This is a crop of a whole-slide image: an H&E-stained breast-cancer sentinel lymph node section at roughly 20× magnification (the crop spans about 0.25 mm).
Image:
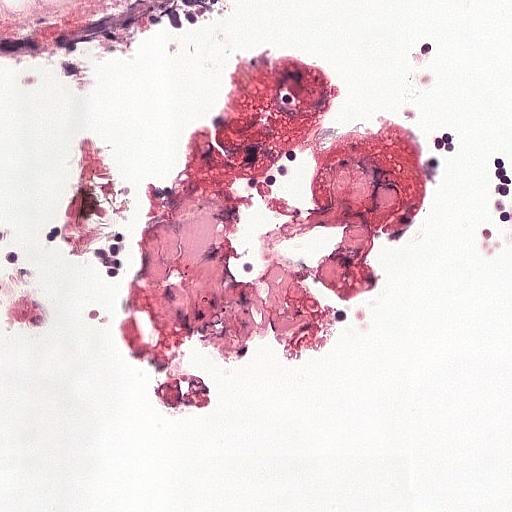
Question:
Is any metastatic breast cancer visible in this crop?
Answer:
No: no metastatic tumour is outlined anywhere in this field.